This is a crop of a whole-slide image: an H&E-stained breast-cancer sentinel lymph node section at roughly 20× magnification (the crop spans about 0.25 mm).
Image:
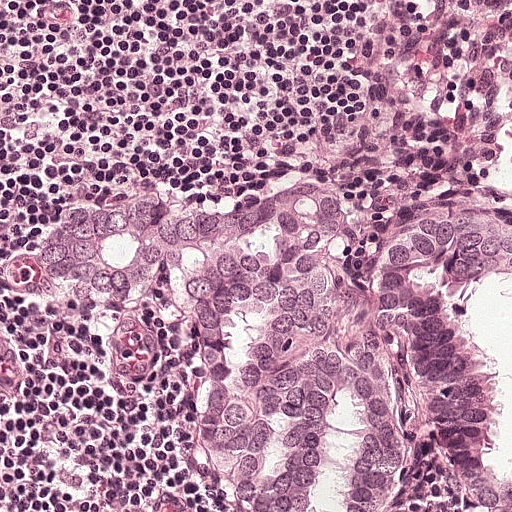
Question:
Is any metastatic breast cancer visible in this crop?
Answer:
Yes.
Metastatic tumour outline, simplified to 15 points and listed clockwise in crop pixels (x, y): (257, 184), (300, 184), (402, 229), (470, 207), (511, 218), (511, 511), (218, 511), (220, 482), (180, 418), (178, 340), (57, 292), (31, 255), (50, 210), (88, 194), (216, 201).
About 45% of the image area is annotated as tumour.